Question: 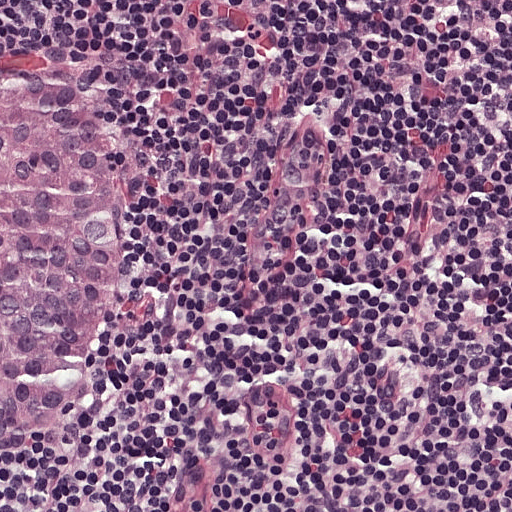
At roughly what magnification is this field shown?

Choices:
 (A) about 5×
 (B) about 10×
 (C) about 2.5×
 (D) about 20×
 (E) about 40×

Answer: (D) about 20×
A 0.25-mm field of an H&E-stained sentinel lymph node from a breast-cancer patient (whole-slide image), shown at about 20×.
Tumour region outline (a closed clockwise path, crop pixels): (48, 78), (93, 88), (118, 124), (122, 215), (74, 390), (46, 427), (0, 452), (0, 84).
About 15% of the image area is annotated as tumour.
Question: 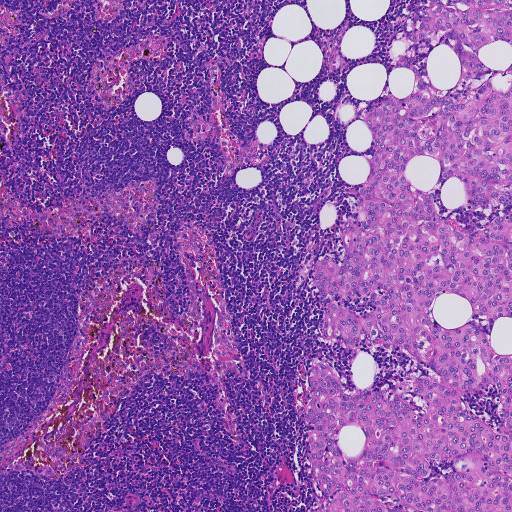
At roughly what magnification is this field shown?

Choices:
 (A) about 20×
 (B) about 10×
 (C) about 40×
 (D) about 2.5×
 (E) about 5×

Answer: (E) about 5×
A 0.93-mm field of an H&E-stained sentinel lymph node from a breast-cancer patient (whole-slide image), shown at about 5×.
Tumour region outline (a closed clockwise path, crop pixels): (511, 0), (511, 511), (308, 511), (320, 494), (297, 410), (312, 360), (335, 362), (347, 388), (382, 386), (425, 410), (412, 380), (432, 375), (409, 355), (320, 333), (328, 302), (312, 272), (344, 255), (340, 226), (373, 146), (362, 116), (413, 92), (398, 60), (426, 2).
About 30% of the image area is annotated as tumour.
Question: 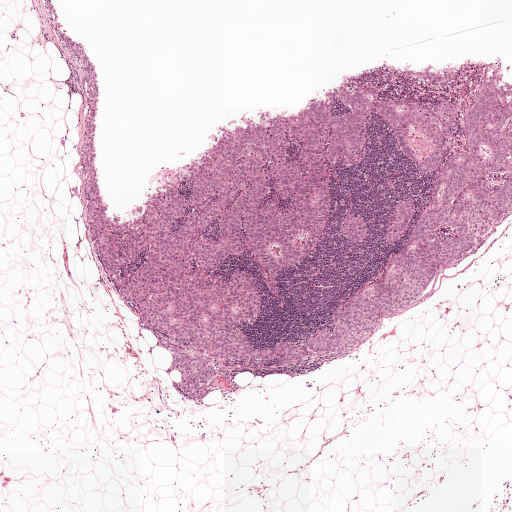
At roughly what magnification is this field shown?

Choices:
 (A) about 2.5×
 (B) about 20×
 (C) about 10×
 (D) about 5×
 (E) about 40×

Answer: (A) about 2.5×
Lymph node section stained with H&E, from a whole-slide image of a breast-cancer sentinel node. Magnification about 2.5×, about 2.0 mm across the frame.
Boundaries of four metastatic tumour regions, simplified and listed clockwise, largest first: region 1: (57, 30), (95, 60), (114, 215), (224, 123), (291, 114), (329, 87), (459, 113), (429, 175), (408, 169), (370, 117), (366, 162), (333, 168), (313, 257), (271, 277), (248, 252), (223, 260), (225, 282), (241, 269), (258, 282), (260, 316), (241, 322), (258, 346), (313, 332), (383, 273), (463, 149), (470, 96), (507, 64), (511, 210), (349, 350), (285, 370), (228, 362), (230, 377), (195, 403), (176, 391), (171, 355), (91, 240), (84, 74); region 2: (428, 64), (465, 64), (460, 77), (441, 82), (424, 82), (406, 77), (396, 68); region 3: (409, 195), (415, 200), (415, 207), (403, 236), (390, 244), (384, 241), (389, 218), (397, 205); region 4: (350, 212), (363, 218), (366, 232), (364, 239), (357, 243), (343, 237), (339, 231), (339, 223).
The annotated tumour makes up about 30% of the crop.
Question: 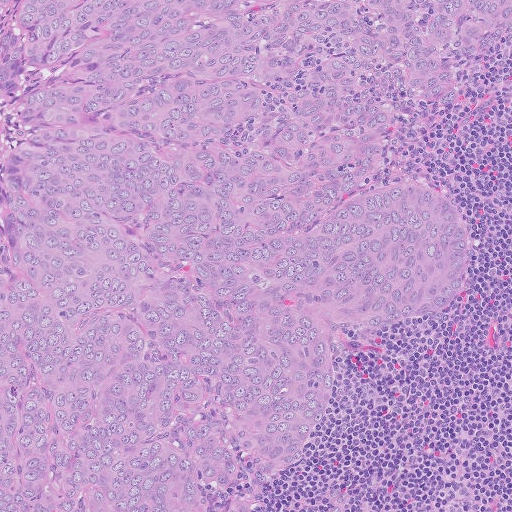
At roughly what magnification is this field shown?

Choices:
 (A) about 2.5×
 (B) about 5×
 (C) about 40×
 (D) about 20×
 (E) about 10×

Answer: (E) about 10×
This is a crop of a whole-slide image: an H&E-stained breast-cancer sentinel lymph node section at roughly 10× magnification (the crop spans about 0.51 mm).
Metastatic tumour outline, simplified to 15 points and listed clockwise in crop pixels (x, y): (0, 0), (511, 0), (511, 42), (467, 55), (458, 98), (440, 110), (418, 104), (391, 163), (466, 211), (480, 274), (452, 306), (350, 346), (322, 426), (266, 511), (0, 511).
The annotated tumour makes up about 80% of the crop.